Question: 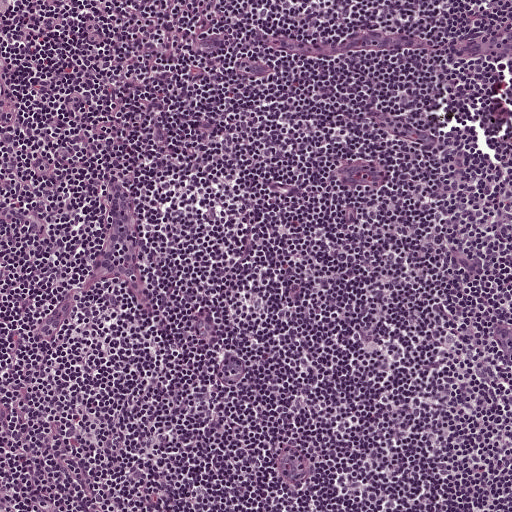
At roughly what magnification is this field shown?

Choices:
 (A) about 10×
 (B) about 2.5×
 (C) about 40×
 (D) about 20×
 (E) about 5×

Answer: (A) about 10×
Lymph node section stained with H&E, from a whole-slide image of a breast-cancer sentinel node. Magnification about 10×, about 0.5 mm across the frame.